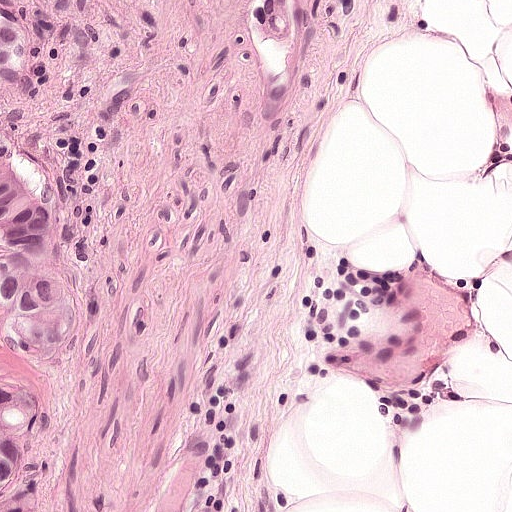
A 0.25-mm field of an H&E-stained sentinel lymph node from a breast-cancer patient (whole-slide image), shown at about 20×.
Question: Is any metastatic breast cancer visible in this crop?
Answer: Yes.
One metastatic tumour region; its boundary, reduced to 11 corners and listed clockwise: (0, 0), (25, 0), (40, 42), (8, 94), (63, 119), (60, 148), (92, 252), (92, 279), (58, 370), (42, 511), (0, 511).
About 10% of this field is tumour.